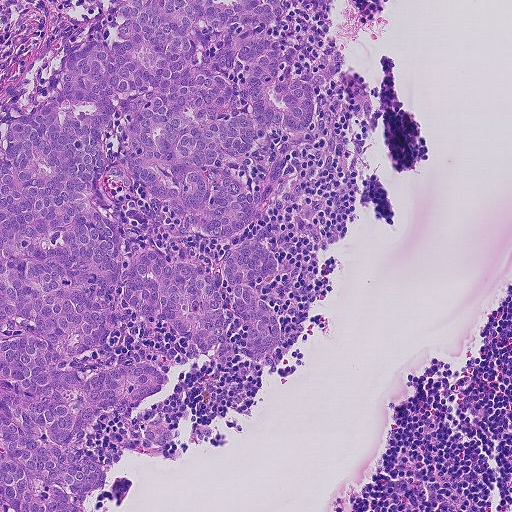
Lymph node section stained with H&E, from a whole-slide image of a breast-cancer sentinel node. Magnification about 10×, about 0.46 mm across the frame.
One metastatic tumour region; its boundary, reduced to 22 corners and listed clockwise: (0, 0), (288, 0), (293, 75), (338, 45), (346, 62), (322, 89), (342, 158), (328, 172), (320, 134), (291, 152), (266, 285), (281, 351), (216, 368), (130, 309), (84, 364), (156, 364), (170, 376), (133, 416), (211, 437), (125, 449), (88, 511), (3, 511).
The annotated tumour makes up about 50% of the crop.